H&E-stained section of a sentinel lymph node (breast cancer), from a whole-slide image, viewed at about 10×: the field is about 0.5 mm across.
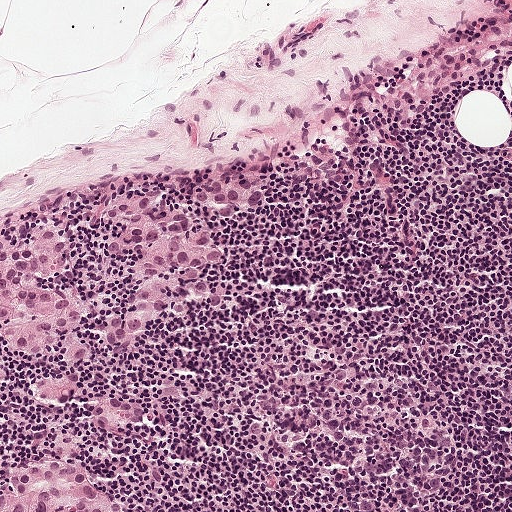
Metastatic tumour is annotated in this field.
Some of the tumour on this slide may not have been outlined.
Outlines of six tumour regions, largest first (closed clockwise paths, crop pixels): region 1: (132, 191), (165, 198), (200, 216), (225, 250), (219, 266), (202, 268), (200, 277), (224, 289), (219, 308), (193, 298), (182, 316), (161, 314), (138, 348), (121, 358), (100, 340), (102, 328), (135, 290), (134, 254), (104, 254), (106, 242), (127, 222), (109, 225), (98, 213), (104, 203); region 2: (65, 226), (74, 247), (73, 265), (36, 283), (44, 290), (73, 286), (76, 296), (94, 306), (76, 334), (92, 354), (81, 363), (70, 363), (63, 357), (66, 335), (39, 358), (8, 348), (0, 337), (0, 235), (8, 244), (27, 244), (37, 227); region 3: (71, 432), (80, 436), (79, 447), (66, 456), (84, 464), (91, 480), (126, 511), (0, 511), (0, 489), (5, 488), (23, 460), (62, 456), (49, 446), (55, 434); region 4: (244, 174), (254, 178), (266, 190), (264, 208), (249, 210), (221, 218), (192, 200), (195, 188), (215, 180), (230, 180); region 5: (125, 392), (142, 401), (147, 423), (131, 434), (112, 437), (93, 427), (88, 412), (97, 398); region 6: (78, 372), (86, 386), (71, 405), (58, 405), (43, 404), (32, 394), (30, 381), (41, 378), (59, 378), (66, 374).
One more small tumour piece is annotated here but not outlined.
About 10% of the image area is annotated as tumour.